Question: 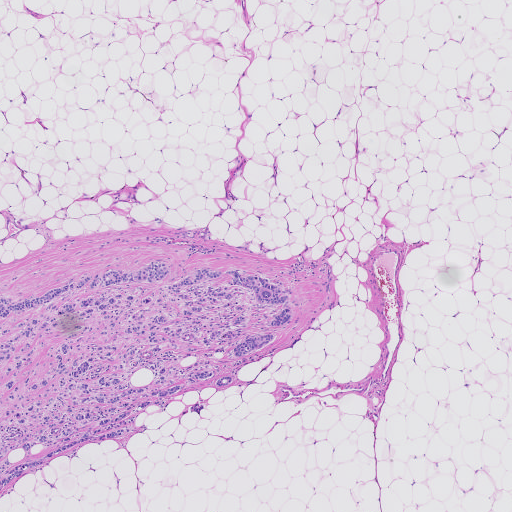
Which magnification is this H&E lymph node field most likely shown at?

Choices:
 (A) about 40×
 (B) about 10×
 (C) about 2.5×
 (D) about 5×
 (E) about 20×

Answer: (C) about 2.5×
H&E-stained section of a sentinel lymph node (breast cancer), from a whole-slide image, viewed at about 2.5×: the field is about 1.9 mm across.
Boundaries of two metastatic tumour regions, simplified and listed clockwise, largest first: region 1: (157, 259), (171, 267), (161, 283), (204, 267), (223, 271), (216, 287), (236, 269), (288, 293), (291, 321), (274, 328), (282, 304), (228, 287), (247, 308), (242, 334), (272, 334), (272, 342), (148, 408), (131, 433), (76, 446), (0, 492), (0, 295), (31, 298); region 2: (227, 375), (231, 376), (233, 378), (233, 382), (231, 384), (221, 386), (217, 386), (215, 384), (216, 380), (220, 378).
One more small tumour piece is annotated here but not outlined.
About 15% of the image area is annotated as tumour.